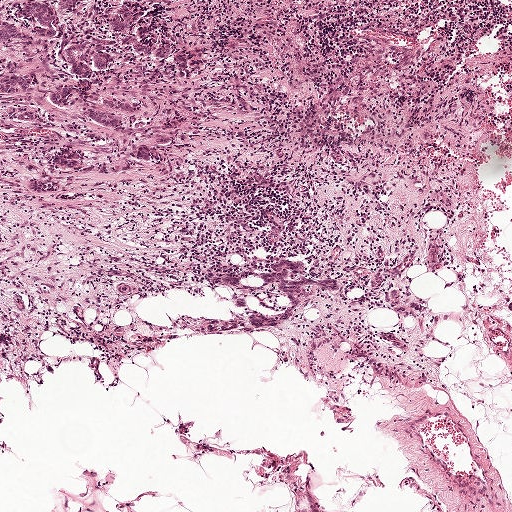
This is a crop of a whole-slide image: an H&E-stained breast-cancer sentinel lymph node section at roughly 5× magnification (the crop spans about 1 mm).
The eight largest tumour regions' boundaries, simplified and listed clockwise, largest first: region 1: (286, 255), (303, 259), (310, 276), (334, 277), (340, 290), (306, 286), (284, 322), (274, 328), (255, 328), (236, 305), (231, 289), (214, 284), (211, 278), (229, 273), (252, 286), (262, 283), (261, 269), (272, 265), (276, 258); region 2: (104, 42), (112, 45), (118, 51), (114, 59), (113, 70), (93, 94), (88, 112), (101, 114), (108, 102), (114, 100), (130, 105), (142, 118), (141, 120), (124, 121), (131, 131), (128, 140), (102, 131), (55, 104), (61, 88), (71, 75), (67, 55); region 3: (130, 8), (135, 14), (137, 30), (141, 41), (146, 48), (158, 50), (161, 57), (161, 62), (148, 67), (143, 66), (125, 41), (114, 30), (111, 22); region 4: (28, 1), (28, 4), (38, 1), (49, 5), (59, 26), (59, 34), (56, 39), (31, 32), (27, 22), (19, 14), (23, 3); region 5: (75, 148), (84, 151), (87, 158), (86, 169), (72, 175), (49, 168), (47, 165), (48, 157), (61, 149); region 6: (10, 74), (12, 77), (21, 74), (33, 76), (34, 90), (32, 94), (26, 95), (0, 95), (0, 78); region 7: (45, 177), (57, 181), (66, 187), (67, 193), (63, 196), (52, 196), (35, 192), (30, 189), (28, 180); region 8: (0, 19), (28, 35), (31, 39), (29, 46), (13, 43), (1, 46).
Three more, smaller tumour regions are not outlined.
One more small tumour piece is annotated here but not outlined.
The annotated tumour makes up about 5% of the crop.